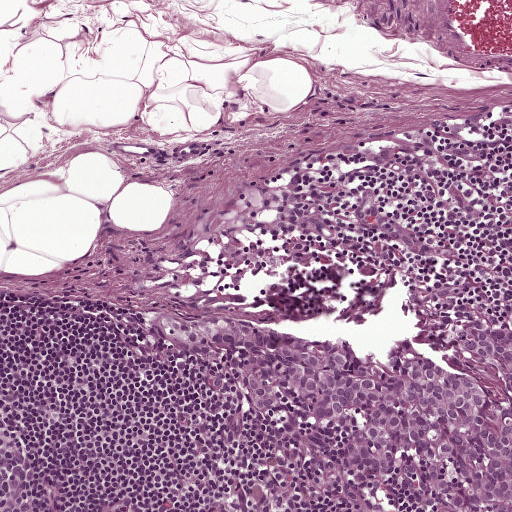
Lymph node section stained with H&E, from a whole-slide image of a breast-cancer sentinel node. Magnification about 10×, about 0.5 mm across the frame.
Metastatic tumour outline, simplified to 21 points and listed clockwise in crop pixels (x, y): (511, 305), (511, 511), (461, 511), (397, 484), (361, 494), (347, 480), (326, 428), (258, 414), (213, 365), (148, 328), (160, 313), (195, 322), (226, 314), (303, 335), (340, 335), (372, 355), (404, 336), (509, 402), (462, 343), (462, 324), (498, 318).
Tumour covers about 15% of the frame.